Question: 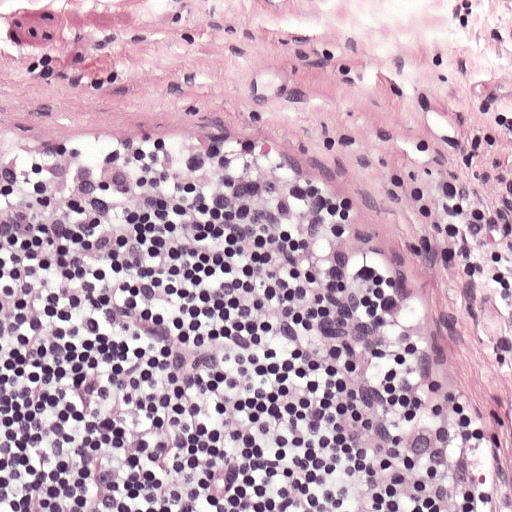
At roughly what magnification is this field shown?

Choices:
 (A) about 40×
 (B) about 10×
 (C) about 2.5×
 (D) about 20×
 (E) about 5×

Answer: (D) about 20×
Lymph node section stained with H&E, from a whole-slide image of a breast-cancer sentinel node. Magnification about 20×, about 0.25 mm across the frame.